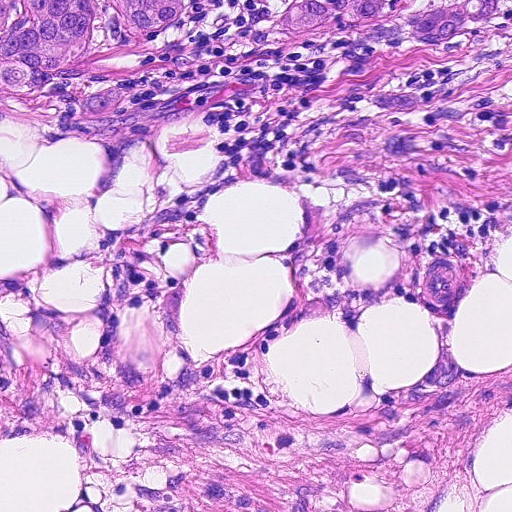
This is a crop of a whole-slide image: an H&E-stained breast-cancer sentinel lymph node section at roughly 20× magnification (the crop spans about 0.23 mm).
Question: Is any metastatic breast cancer visible in this crop?
Answer: Yes.
Boundaries of two metastatic tumour regions, simplified and listed clockwise, largest first: region 1: (0, 0), (511, 0), (511, 239), (493, 280), (452, 320), (392, 306), (306, 326), (284, 306), (301, 221), (286, 196), (228, 174), (202, 122), (173, 125), (152, 146), (0, 126); region 2: (204, 188), (203, 218), (230, 236), (224, 266), (178, 304), (194, 359), (248, 335), (302, 406), (330, 413), (435, 361), (511, 362), (511, 413), (437, 511), (82, 511), (72, 445), (0, 450), (0, 271), (67, 313), (96, 305), (93, 242), (116, 218).
About 75% of the image area is annotated as tumour.